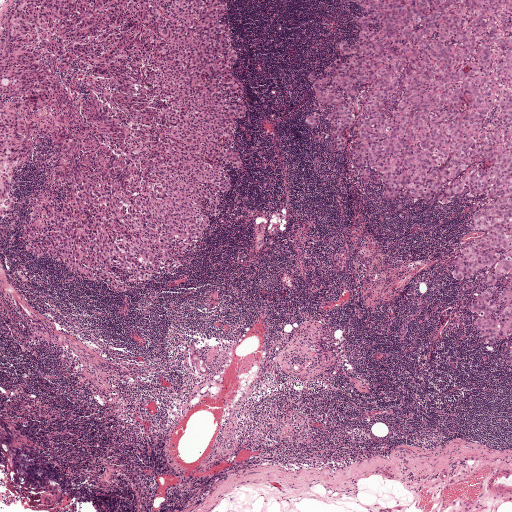
This is a crop of a whole-slide image: an H&E-stained breast-cancer sentinel lymph node section at roughly 2.5× magnification (the crop spans about 2.0 mm).
Outlines of three tumour regions, largest first (closed clockwise paths, crop pixels): region 1: (14, 0), (226, 0), (255, 109), (237, 139), (247, 168), (241, 176), (233, 170), (197, 259), (122, 292), (26, 252), (21, 223), (44, 176), (29, 163), (1, 223), (0, 33); region 2: (333, 0), (511, 0), (511, 336), (494, 346), (476, 335), (452, 266), (458, 242), (486, 230), (464, 225), (482, 199), (389, 207), (341, 156), (312, 144), (324, 121), (302, 122), (309, 73), (329, 66), (354, 39), (350, 17), (367, 12); region 3: (511, 344), (511, 385), (504, 374), (502, 364).
The annotated tumour makes up about 40% of the crop.